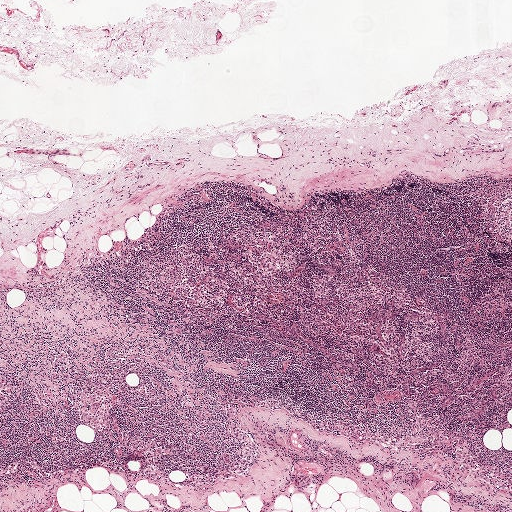
This is a crop of a whole-slide image: an H&E-stained breast-cancer sentinel lymph node section at roughly 2.5× magnification (the crop spans about 2.0 mm).
Question: Is there metastatic carcinoma in this field?
Answer: No, this field holds no outlined metastasis.